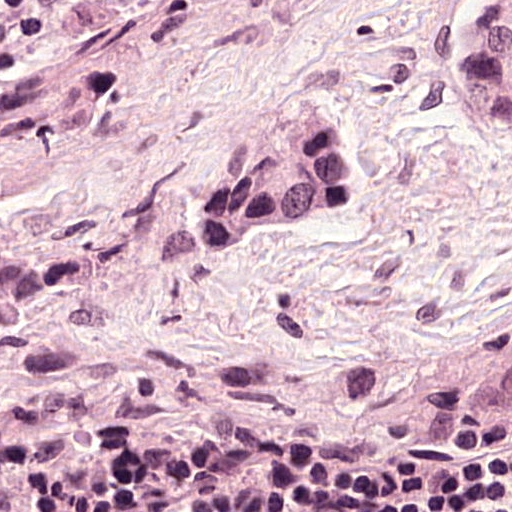
H&E-stained section of a sentinel lymph node (breast cancer), from a whole-slide image, viewed at about 40×: the field is about 0.12 mm across.
Boundaries of two metastatic tumour regions, simplified and listed clockwise, largest first: region 1: (328, 111), (356, 122), (368, 170), (364, 193), (332, 213), (277, 224), (236, 256), (207, 269), (169, 262), (160, 248), (167, 201), (193, 187), (212, 158), (238, 138); region 2: (511, 0), (511, 127), (475, 109), (467, 97), (466, 85), (462, 83), (458, 70), (456, 38), (469, 11), (483, 1).
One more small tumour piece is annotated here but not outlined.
The annotated tumour makes up about 10% of the crop.